Question: 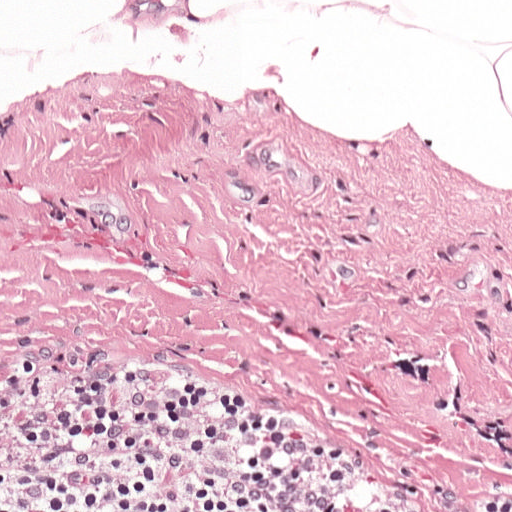
Which magnification is this H&E lymph node field most likely shown at?

Choices:
 (A) about 5×
 (B) about 2.5×
 (C) about 20×
 (D) about 40×
 (E) about 10×

Answer: (C) about 20×
This is a crop of a whole-slide image: an H&E-stained breast-cancer sentinel lymph node section at roughly 20× magnification (the crop spans about 0.25 mm).